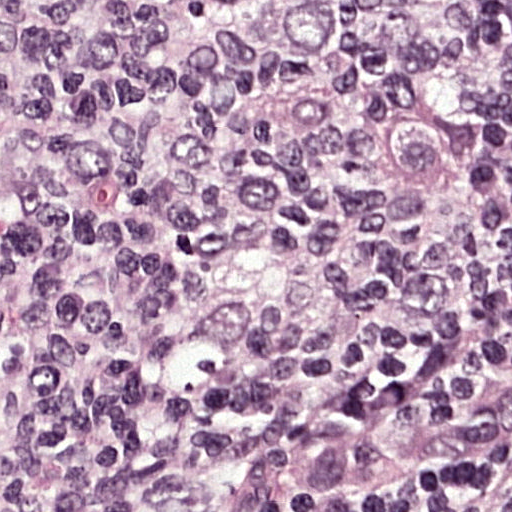
H&E-stained section of a sentinel lymph node (breast cancer), from a whole-slide image, viewed at about 40×: the field is about 0.12 mm across.
Metastatic tumour outline, simplified to 10 points and listed clockwise in crop pixels (x, y): (511, 380), (511, 439), (483, 456), (388, 485), (310, 496), (285, 470), (307, 443), (365, 438), (441, 423), (491, 381).
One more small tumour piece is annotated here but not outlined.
About 5% of this field is tumour.